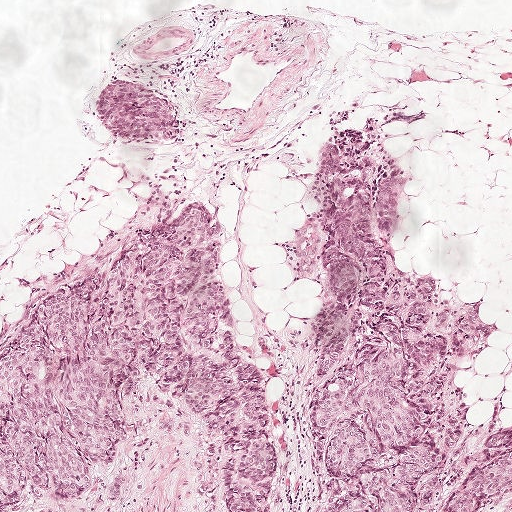
H&E-stained section of a sentinel lymph node (breast cancer), from a whole-slide image, viewed at about 5×: the field is about 1 mm across.
This field holds annotated metastatic tumour.
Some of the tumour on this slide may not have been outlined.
Metastatic tumour outline, simplified to 23 points and listed clockwise in crop pixels (x, y): (138, 72), (180, 85), (228, 230), (252, 246), (266, 320), (303, 304), (295, 216), (335, 136), (362, 123), (410, 133), (410, 238), (501, 323), (490, 403), (506, 403), (511, 511), (0, 511), (0, 322), (42, 272), (122, 224), (108, 222), (127, 184), (95, 141), (92, 104).
The annotated tumour makes up about 60% of the crop.